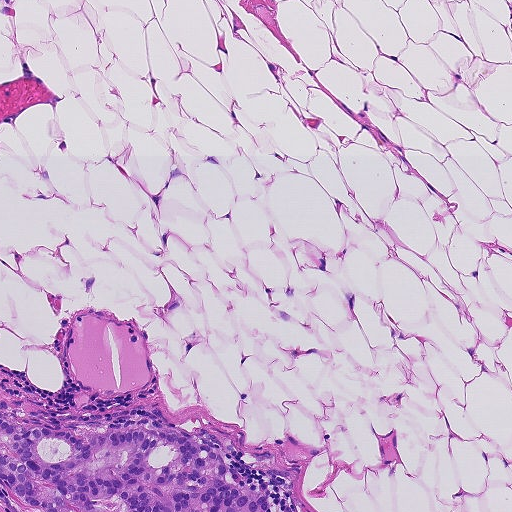
H&E-stained section of a sentinel lymph node (breast cancer), from a whole-slide image, viewed at about 10×: the field is about 0.46 mm across.
Metastatic tumour outline, simplified to 10 points and listed clockwise in crop pixels (x, y): (0, 417), (63, 433), (146, 428), (188, 435), (224, 456), (223, 465), (236, 482), (256, 488), (269, 511), (0, 511).
The annotated tumour makes up about 5% of the crop.